Question: 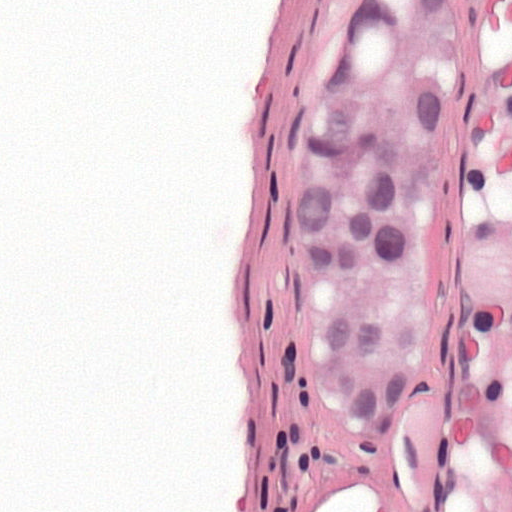
Which magnification is this H&E lymph node field most likely shown at?

Choices:
 (A) about 20×
 (B) about 10×
 (C) about 5×
 (D) about 2.5×
 (E) about 40×

Answer: (E) about 40×
Lymph node section stained with H&E, from a whole-slide image of a breast-cancer sentinel node. Magnification about 40×, about 0.12 mm across the frame.
Metastatic tumour outline, simplified to 10 points and listed clockwise in crop pixels (x, y): (359, 0), (453, 0), (471, 94), (469, 195), (424, 391), (364, 458), (311, 411), (288, 315), (303, 112), (341, 16).
Tumour covers about 25% of the frame.